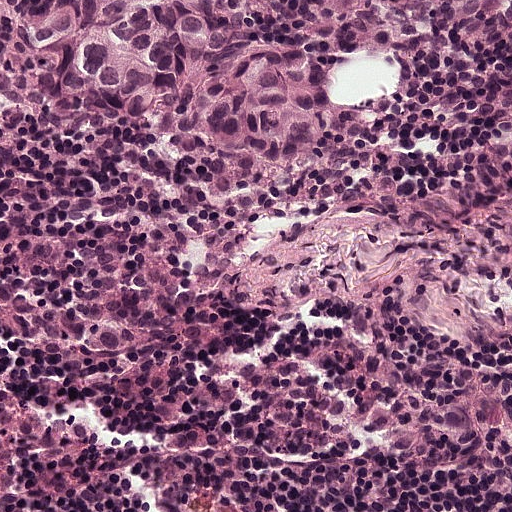
This is a crop of a whole-slide image: an H&E-stained breast-cancer sentinel lymph node section at roughly 20× magnification (the crop spans about 0.25 mm).
Question: Does this lymph node field contain metastatic tumour?
Answer: Yes.
The outlined metastatic tumour's edge, as a closed clockwise path of 13 points: (244, 0), (252, 28), (268, 44), (309, 38), (334, 46), (352, 120), (352, 160), (318, 184), (217, 189), (138, 120), (86, 110), (52, 90), (21, 2).
Tumour covers about 15% of the frame.